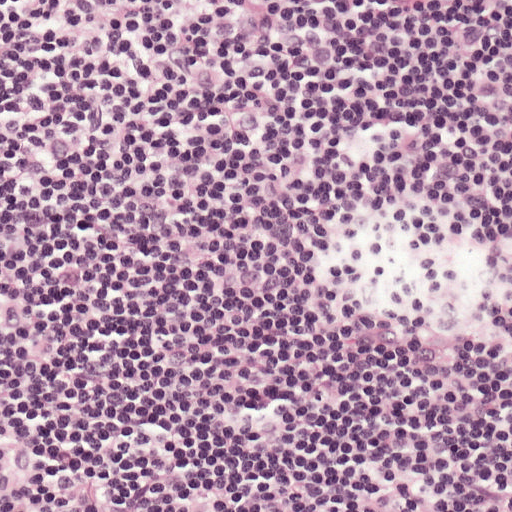
H&E-stained section of a sentinel lymph node (breast cancer), from a whole-slide image, viewed at about 20×: the field is about 0.25 mm across.